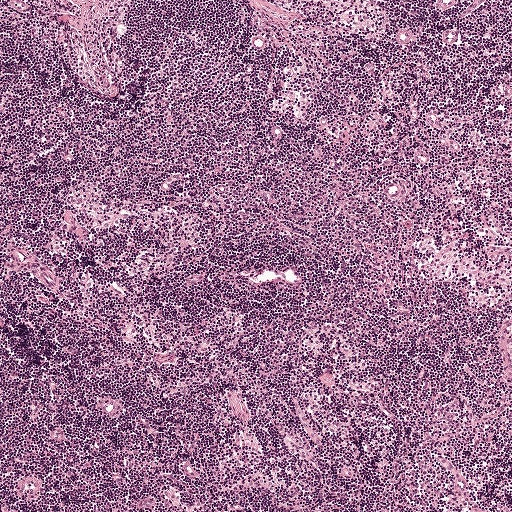
This is a crop of a whole-slide image: an H&E-stained breast-cancer sentinel lymph node section at roughly 5× magnification (the crop spans about 1 mm).
Question: Is there metastatic carcinoma in this field?
Answer: No, this field holds no outlined metastasis.